H&E-stained section of a sentinel lymph node (breast cancer), from a whole-slide image, viewed at about 10×: the field is about 0.46 mm across.
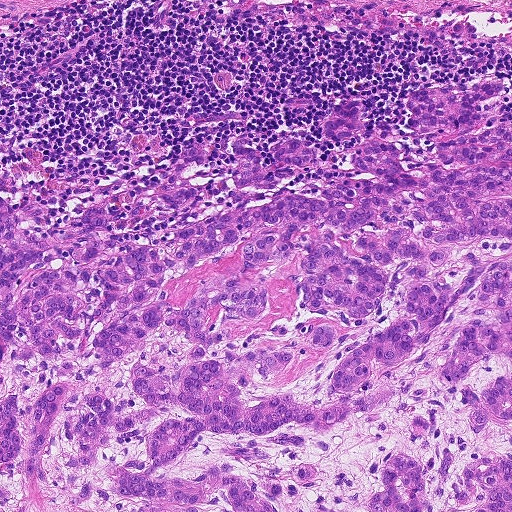
Boundaries of three metastatic tumour regions, simplified and listed clockwise, largest first: region 1: (509, 76), (511, 511), (0, 511), (0, 198), (64, 222), (197, 137), (190, 217), (221, 208), (244, 130), (262, 166), (297, 139), (368, 179), (348, 161), (358, 141), (323, 130), (338, 104), (359, 99), (367, 126), (423, 153), (436, 142), (406, 114), (420, 87); region 2: (13, 172), (14, 182), (5, 188), (0, 196), (0, 176), (3, 174); region 3: (0, 133), (13, 138), (5, 154), (0, 158).
About 70% of this field is tumour.